This is a crop of a whole-slide image: an H&E-stained breast-cancer sentinel lymph node section at roughly 10× magnification (the crop spans about 0.5 mm).
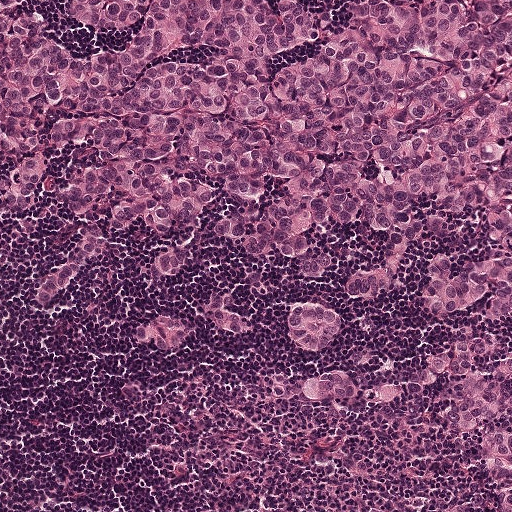
Question: Does this lymph node field contain metastatic tumour?
Answer: Yes.
Tumour region outline (a closed clockwise path, crop pixels): (0, 0), (511, 0), (511, 511), (487, 511), (444, 463), (440, 420), (300, 408), (307, 375), (424, 346), (397, 290), (308, 360), (235, 339), (170, 363), (128, 350), (108, 313), (148, 270), (96, 259), (82, 310), (46, 318), (26, 290), (60, 228), (27, 228), (1, 258).
About 70% of this field is tumour.